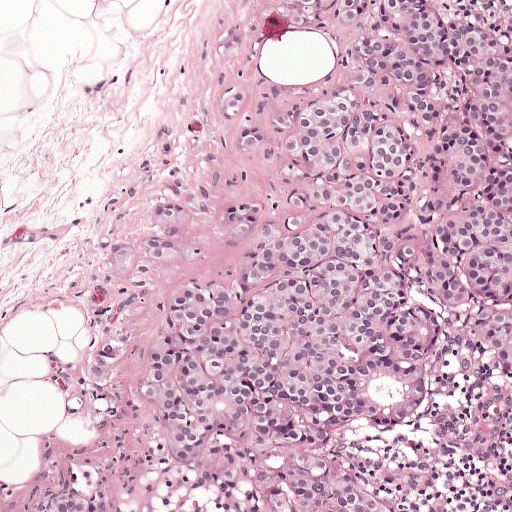
H&E-stained section of a sentinel lymph node (breast cancer), from a whole-slide image, viewed at about 10×: the field is about 0.5 mm across.
Boundaries of five metastatic tumour regions, simplified and listed clockwise, largest first: region 1: (279, 0), (511, 0), (511, 382), (466, 338), (438, 371), (432, 403), (400, 432), (357, 420), (342, 442), (395, 489), (402, 511), (261, 511), (188, 473), (141, 418), (131, 387), (162, 300), (218, 215), (240, 197), (277, 203), (272, 168), (226, 149), (347, 66), (342, 39), (296, 28); region 2: (66, 488), (83, 491), (106, 509), (107, 511), (41, 511), (42, 504); region 3: (161, 230), (183, 236), (176, 257), (149, 265), (138, 241); region 4: (108, 339), (118, 354), (108, 374), (86, 382), (82, 360), (98, 344); region 5: (241, 22), (251, 36), (242, 55), (218, 60), (215, 40), (229, 24).
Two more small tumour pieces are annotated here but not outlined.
The annotated tumour makes up about 50% of the crop.